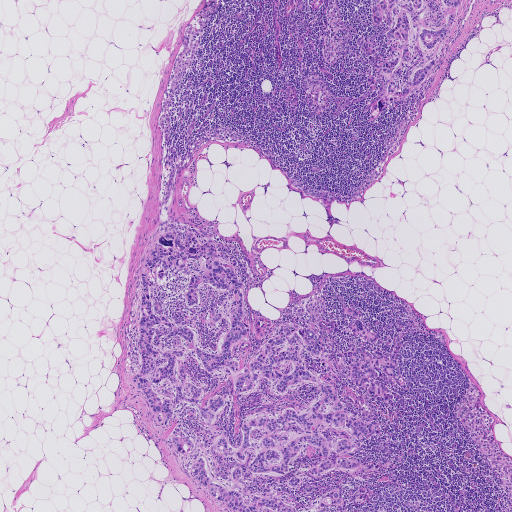
This is a crop of a whole-slide image: an H&E-stained breast-cancer sentinel lymph node section at roughly 2.5× magnification (the crop spans about 1.9 mm).
Boundaries of four metastatic tumour regions, simplified and listed clockwise, largest first: region 1: (173, 222), (194, 226), (243, 283), (240, 369), (281, 325), (307, 326), (329, 358), (365, 348), (407, 390), (376, 372), (403, 398), (385, 402), (341, 360), (330, 361), (301, 353), (342, 411), (379, 422), (356, 439), (323, 425), (331, 449), (350, 438), (345, 458), (394, 465), (296, 487), (293, 472), (246, 472), (250, 490), (302, 511), (231, 509), (195, 481), (200, 454), (171, 438), (177, 427), (211, 446), (210, 425), (179, 403), (164, 427), (132, 381), (142, 268); region 2: (381, 0), (460, 0), (456, 20), (449, 35), (428, 51), (422, 49), (417, 41), (412, 61), (408, 65), (402, 62), (395, 76), (396, 89), (400, 91), (417, 69), (435, 59), (436, 64), (428, 77), (418, 89), (388, 104), (374, 119), (370, 119), (373, 107), (385, 95), (390, 78), (379, 71), (377, 66), (401, 52), (399, 42), (388, 37), (386, 32), (394, 25), (396, 16), (388, 10), (379, 23), (374, 20), (372, 10); region 3: (338, 486), (342, 489), (342, 492), (343, 497), (346, 499), (346, 511), (314, 511), (317, 509), (320, 501), (322, 497), (324, 494), (334, 488); region 4: (358, 320), (362, 323), (366, 330), (378, 334), (378, 338), (373, 344), (365, 342), (360, 335), (352, 330), (354, 321).
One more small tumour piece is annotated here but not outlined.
About 15% of this field is tumour.